Lymph node section stained with H&E, from a whole-slide image of a breast-cancer sentinel node. Magnification about 10×, about 0.5 mm across the frame.
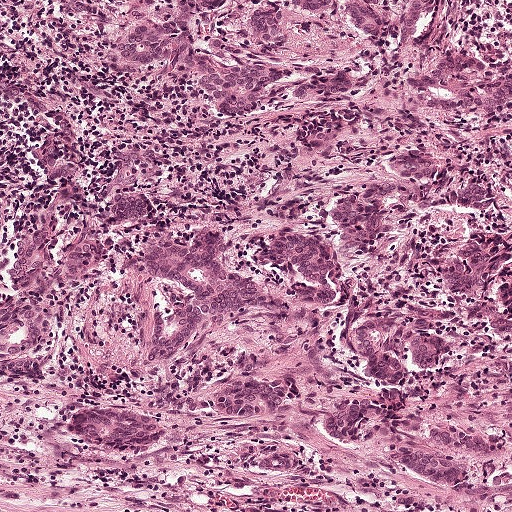
Outlines of the eight largest metastatic tumour regions, each a closed clockwise path in crop pixels (x, y), largest first: region 1: (60, 143), (81, 190), (100, 200), (110, 190), (108, 162), (130, 144), (146, 162), (150, 185), (144, 196), (155, 202), (159, 218), (114, 237), (104, 272), (56, 307), (48, 343), (27, 369), (4, 381), (0, 293), (11, 280), (31, 208), (37, 150); region 2: (432, 314), (449, 320), (460, 332), (451, 348), (450, 370), (410, 417), (400, 455), (425, 457), (441, 434), (451, 430), (483, 440), (508, 466), (506, 470), (473, 472), (486, 492), (481, 510), (429, 492), (334, 438), (346, 406), (366, 380), (359, 341); region 3: (100, 0), (238, 1), (227, 26), (203, 27), (190, 36), (216, 61), (242, 71), (268, 71), (295, 81), (296, 88), (278, 108), (264, 138), (251, 143), (232, 138), (203, 120), (191, 94), (134, 79), (123, 70), (116, 57), (120, 37); region 4: (195, 230), (220, 237), (221, 267), (280, 300), (287, 307), (287, 315), (282, 321), (262, 317), (230, 322), (210, 319), (184, 356), (162, 370), (147, 370), (140, 366), (149, 332), (141, 256), (146, 249); region 5: (310, 0), (443, 0), (443, 2), (433, 31), (420, 54), (386, 56), (372, 51), (358, 40), (336, 32), (328, 21), (302, 15), (302, 10); region 6: (457, 62), (476, 64), (511, 78), (511, 129), (496, 129), (440, 120), (414, 111), (410, 106), (413, 84); region 7: (100, 402), (149, 410), (165, 418), (172, 428), (172, 449), (168, 454), (152, 463), (132, 463), (92, 448), (72, 436), (68, 431), (68, 414), (82, 404); region 8: (280, 231), (281, 238), (289, 234), (301, 232), (322, 240), (342, 282), (342, 298), (336, 309), (302, 302), (286, 293), (278, 275), (262, 258), (270, 236).
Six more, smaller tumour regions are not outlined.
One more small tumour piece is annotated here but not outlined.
The annotated tumour makes up about 35% of the crop.